Lymph node section stained with H&E, from a whole-slide image of a breast-cancer sentinel node. Magnification about 20×, about 0.25 mm across the frame.
Image:
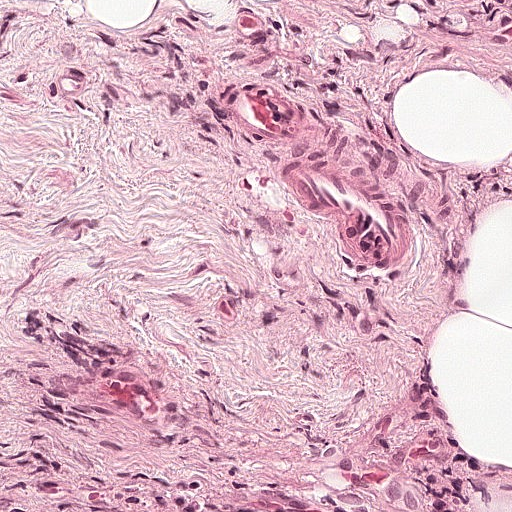
Question:
Is any metastatic breast cancer visible in this crop?
Answer:
No: no metastatic tumour is outlined anywhere in this field.